Image:
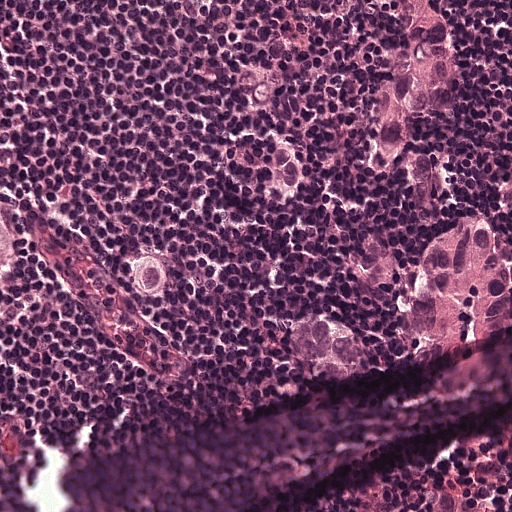
A 0.25-mm field of an H&E-stained sentinel lymph node from a breast-cancer patient (whole-slide image), shown at about 20×.
Question:
Which parts of this field are metastatic tumour? Answer with the outline of each region, in pixels.
Answer:
Two metastatic tumour regions, each outlined as a closed clockwise path in crop pixels (x, y), largest first: region 1: (344, 0), (479, 0), (477, 168), (488, 254), (502, 268), (502, 324), (471, 358), (434, 360), (384, 335), (390, 205); region 2: (0, 0), (20, 0), (32, 64), (78, 168), (78, 234), (61, 298), (44, 332), (46, 364), (0, 413).
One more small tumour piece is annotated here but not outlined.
About 25% of the image area is annotated as tumour.